H&E-stained section of a sentinel lymph node (breast cancer), from a whole-slide image, viewed at about 10×: the field is about 0.5 mm across.
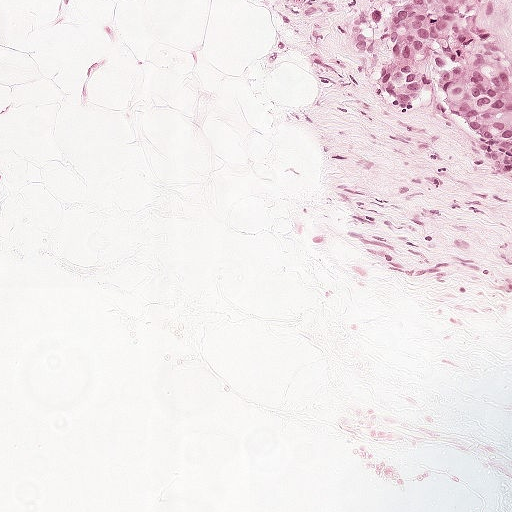
Tumour region outline (a closed clockwise path, crop pixels): (374, 0), (478, 0), (486, 25), (511, 61), (511, 177), (483, 158), (473, 124), (449, 118), (432, 85), (407, 99), (386, 96), (377, 89), (361, 36), (361, 18).
The annotated tumour makes up about 5% of the crop.